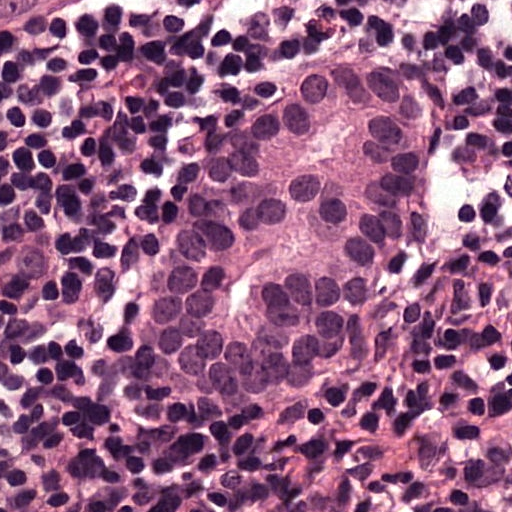
A 0.12-mm field of an H&E-stained sentinel lymph node from a breast-cancer patient (whole-slide image), shown at about 40×.
Question: Which parts of this field are metastatic tumour?
Answer: The outlined metastatic tumour's edge, as a closed clockwise path of 10 points: (418, 75), (442, 141), (441, 195), (339, 382), (286, 406), (196, 406), (162, 375), (159, 314), (207, 189), (305, 77).
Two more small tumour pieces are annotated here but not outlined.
The annotated tumour makes up about 25% of the crop.